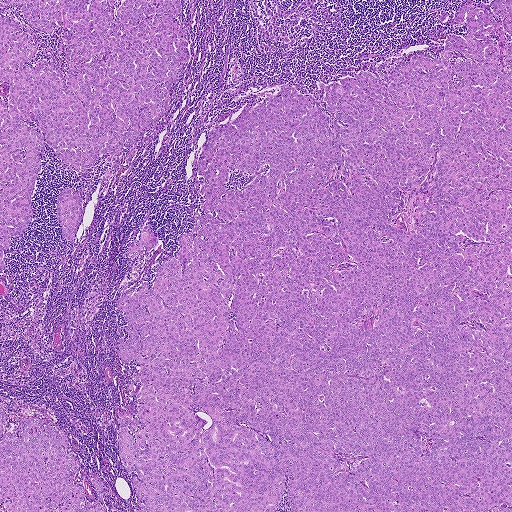
A 1.9-mm field of an H&E-stained sentinel lymph node from a breast-cancer patient (whole-slide image), shown at about 2.5×.
This field holds annotated metastatic tumour.
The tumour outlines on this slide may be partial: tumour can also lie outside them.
Outlines of six tumour regions, largest first (closed clockwise paths, crop pixels): region 1: (469, 0), (494, 18), (483, 37), (502, 63), (511, 37), (511, 511), (134, 511), (117, 419), (139, 419), (142, 385), (128, 386), (142, 364), (120, 360), (117, 299), (151, 288), (197, 234), (210, 131), (286, 83), (330, 126), (325, 91), (320, 83), (438, 56), (467, 35), (453, 19); region 2: (0, 0), (180, 0), (176, 19), (186, 26), (189, 58), (169, 90), (165, 113), (132, 145), (84, 174), (61, 161), (45, 141), (30, 196), (32, 219), (3, 251), (2, 272); region 3: (0, 405), (6, 417), (3, 434), (19, 437), (18, 427), (27, 417), (40, 419), (62, 431), (70, 451), (80, 464), (73, 483), (82, 485), (84, 498), (92, 504), (98, 498), (91, 479), (99, 479), (103, 482), (102, 498), (107, 510), (0, 511); region 4: (64, 188), (68, 188), (79, 192), (81, 199), (81, 216), (74, 239), (71, 240), (64, 237), (61, 225), (57, 219), (59, 192); region 5: (146, 225), (149, 227), (157, 241), (154, 248), (147, 253), (133, 256), (127, 253), (129, 245), (139, 240), (141, 232); region 6: (136, 142), (136, 151), (133, 157), (129, 162), (126, 162), (125, 158), (128, 151), (133, 147), (133, 144).
About 75% of the image area is annotated as tumour.